Image:
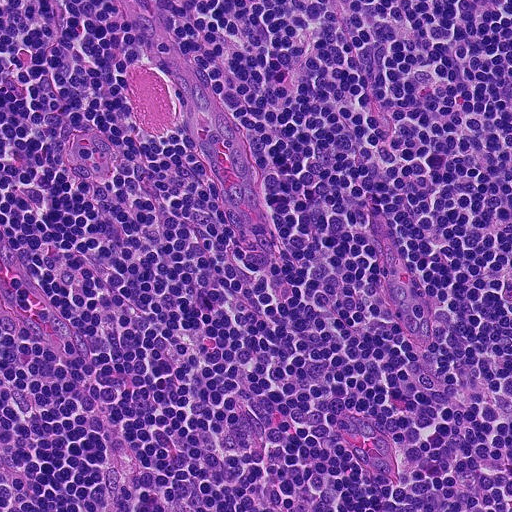
H&E-stained section of a sentinel lymph node (breast cancer), from a whole-slide image, viewed at about 20×: the field is about 0.23 mm across.
Question:
Is there metastatic carcinoma in this field?
Answer:
No, this field holds no outlined metastasis.